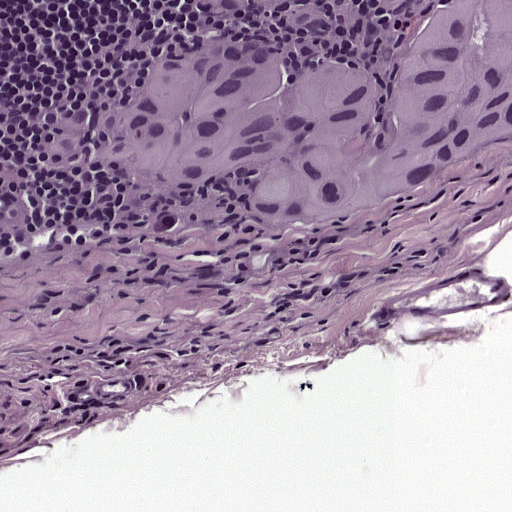
A 0.25-mm field of an H&E-stained sentinel lymph node from a breast-cancer patient (whole-slide image), shown at about 20×.
Metastatic tumour outline, simplified to 13 points and listed clockwise in crop pixels (x, y): (183, 0), (511, 0), (511, 165), (456, 192), (274, 224), (233, 206), (233, 176), (186, 202), (55, 174), (27, 136), (61, 106), (116, 97), (178, 28).
Tumour covers about 30% of the frame.